Question: 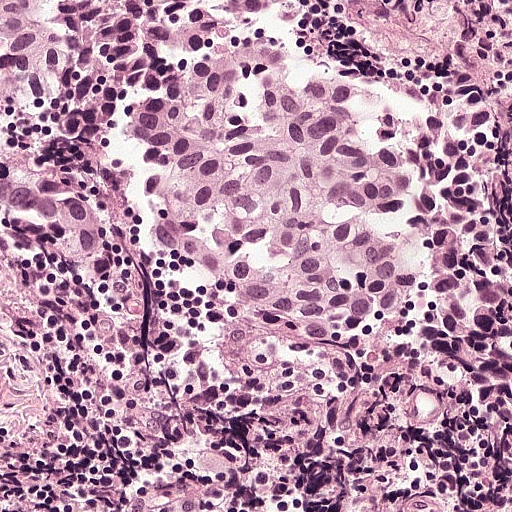
H&E-stained section of a sentinel lymph node (breast cancer), from a whole-slide image, viewed at about 20×: the field is about 0.25 mm across.
What fraction of the image area is metastatic tumour?

Choices:
 (A) about 50% or more
 (B) about 25% to 45%
 (C) about 10% to 20%
 (D) about 5% or less
 (E) none: no tumour is outlined

Answer: (B) about 25% to 45%
About 45% of the field is tumour.
Boundaries of two metastatic tumour regions, simplified and listed clockwise, largest first: region 1: (0, 0), (292, 0), (276, 18), (294, 32), (481, 142), (506, 186), (506, 290), (490, 316), (453, 330), (430, 259), (410, 301), (364, 335), (254, 320), (168, 240), (144, 193), (144, 129), (95, 151), (3, 100); region 2: (0, 172), (60, 174), (96, 191), (109, 212), (108, 232), (100, 257), (86, 269), (62, 264), (25, 241), (0, 234).